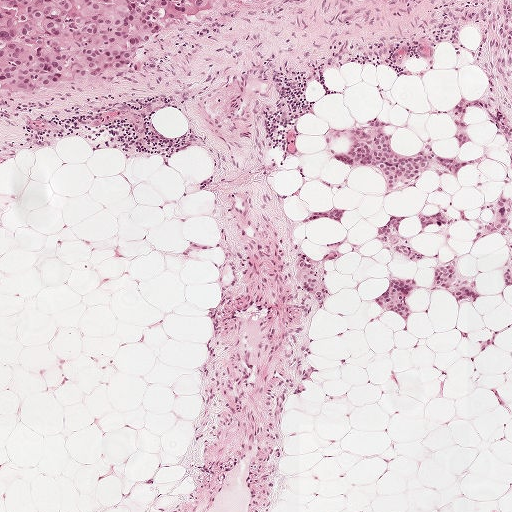
A 1-mm field of an H&E-stained sentinel lymph node from a breast-cancer patient (whole-slide image), shown at about 5×.
Metastatic tumour is annotated in this field.
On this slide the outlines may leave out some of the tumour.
Boundaries of eight metastatic tumour regions, simplified and listed clockwise, largest first: region 1: (0, 0), (230, 0), (217, 1), (171, 27), (149, 47), (137, 66), (125, 74), (0, 97); region 2: (381, 117), (394, 123), (383, 130), (391, 135), (390, 148), (401, 155), (414, 154), (429, 144), (434, 155), (458, 157), (468, 162), (468, 167), (459, 176), (440, 178), (427, 167), (410, 183), (386, 195), (388, 174), (368, 165), (342, 164), (328, 154), (332, 149), (345, 149), (353, 128); region 3: (390, 278), (408, 279), (415, 282), (408, 302), (409, 312), (406, 324), (402, 318), (392, 312), (385, 311), (373, 299), (386, 292); region 4: (390, 216), (404, 218), (396, 226), (398, 235), (408, 242), (412, 249), (426, 258), (426, 264), (417, 264), (405, 261), (376, 240), (376, 232), (386, 228), (389, 222); region 5: (302, 259), (314, 266), (328, 284), (325, 299), (321, 305), (309, 297), (295, 280), (298, 262); region 6: (454, 264), (456, 268), (453, 288), (455, 289), (472, 290), (476, 292), (478, 298), (475, 300), (456, 300), (446, 292), (430, 285), (432, 272), (435, 268); region 7: (464, 97), (468, 101), (480, 100), (484, 106), (482, 108), (472, 106), (466, 110), (464, 123), (472, 141), (460, 148), (457, 148), (454, 138), (455, 126), (447, 115), (456, 102); region 8: (501, 196), (511, 202), (511, 218), (506, 225), (495, 232), (485, 232), (482, 230), (482, 225), (494, 220), (496, 202).
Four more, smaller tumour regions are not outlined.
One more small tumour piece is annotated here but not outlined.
About 10% of the image area is annotated as tumour.